Question: 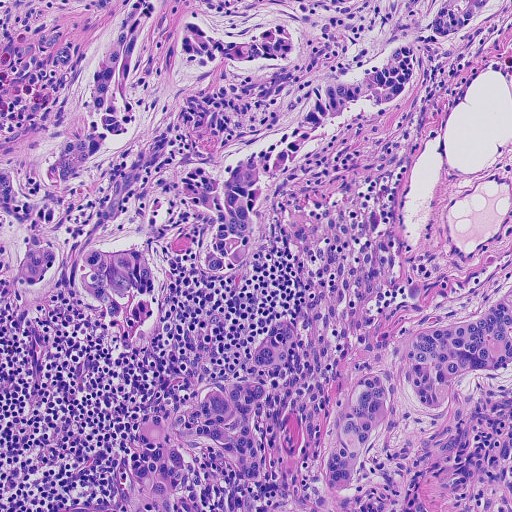
Which magnification is this H&E lymph node field most likely shown at?

Choices:
 (A) about 20×
 (B) about 2.5×
 (C) about 5×
 (D) about 40×
 (E) about 10×

Answer: (E) about 10×
H&E-stained section of a sentinel lymph node (breast cancer), from a whole-slide image, viewed at about 10×: the field is about 0.46 mm across.
Outlines of two tumour regions, largest first (closed clockwise paths, crop pixels): region 1: (0, 0), (492, 0), (428, 51), (392, 102), (332, 121), (272, 179), (235, 268), (200, 273), (198, 225), (183, 221), (155, 240), (159, 306), (134, 346), (63, 258), (35, 288), (16, 279), (20, 238), (0, 235); region 2: (511, 285), (511, 511), (116, 511), (136, 471), (136, 428), (150, 411), (250, 372), (264, 332), (280, 317), (300, 325), (264, 400), (262, 443), (278, 482), (313, 506), (322, 430), (352, 373), (402, 334), (492, 305).
The annotated tumour makes up about 55% of the crop.